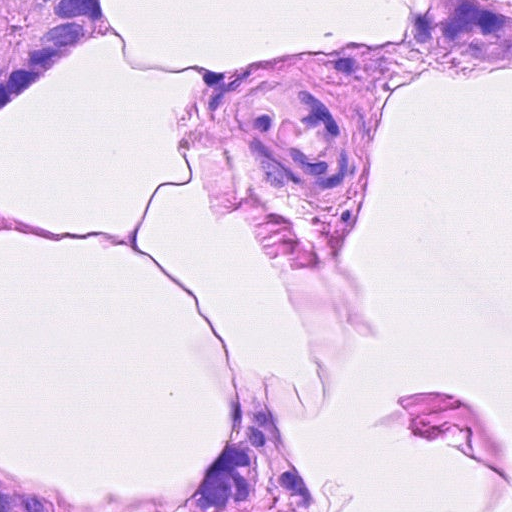
This is a crop of a whole-slide image: an H&E-stained breast-cancer sentinel lymph node section at roughly 40× magnification (the crop spans about 0.12 mm).
Question: Describe where the metastatic carcinoma lies in this crop.
Answer: Two metastatic tumour regions, each outlined as a closed clockwise path in crop pixels (x, y), largest first: region 1: (0, 0), (100, 0), (107, 28), (235, 67), (389, 40), (438, 0), (511, 1), (511, 66), (446, 76), (407, 108), (360, 168), (357, 257), (303, 318), (211, 212), (199, 111), (217, 84), (98, 46), (69, 52), (0, 109); region 2: (265, 355), (343, 511), (0, 511), (0, 442), (42, 473), (173, 473).
Tumour covers about 30% of the frame.